Question: 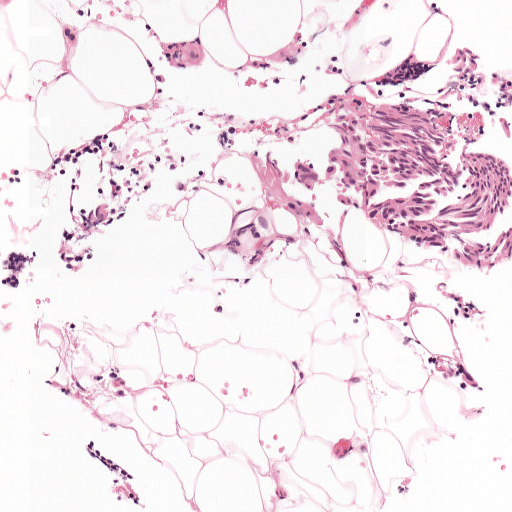
At roughly what magnification is this field shown?

Choices:
 (A) about 5×
 (B) about 10×
 (C) about 20×
 (D) about 40×
 (E) about 2.5×

Answer: (B) about 10×
A 0.5-mm field of an H&E-stained sentinel lymph node from a breast-cancer patient (whole-slide image), shown at about 10×.
Outlines of two tumour regions, largest first (closed clockwise paths, crop pixels): region 1: (345, 84), (388, 102), (508, 114), (510, 143), (488, 150), (511, 159), (511, 266), (482, 273), (386, 233), (328, 190), (306, 192), (292, 170), (286, 142), (272, 137), (278, 114), (292, 114); region 2: (264, 208), (276, 211), (280, 233), (259, 238), (251, 218).
About 10% of the image area is annotated as tumour.